Question: 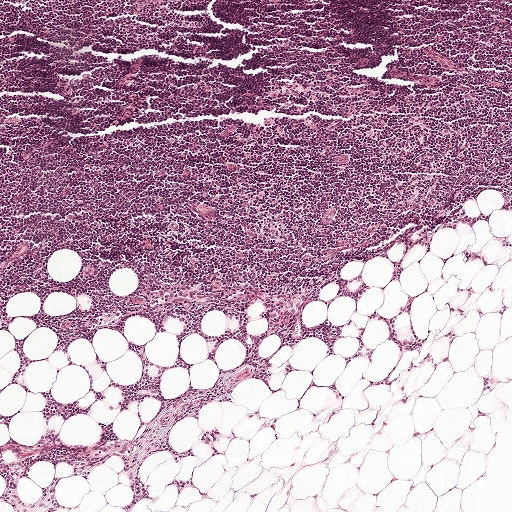
H&E-stained section of a sentinel lymph node (breast cancer), from a whole-slide image, viewed at about 5×: the field is about 1 mm across.
What fraction of the image area is metastatic tumour?

Choices:
 (A) none: no tumour is outlined
 (B) about 10% to 20%
 (C) about 50% or more
 (D) about 5% or less
 (E) about 25% to 45%

Answer: (A) none: no tumour is outlined
No metastatic tumour is outlined in this field.